H&E-stained section of a sentinel lymph node (breast cancer), from a whole-slide image, viewed at about 2.5×: the field is about 2.0 mm across.
Image:
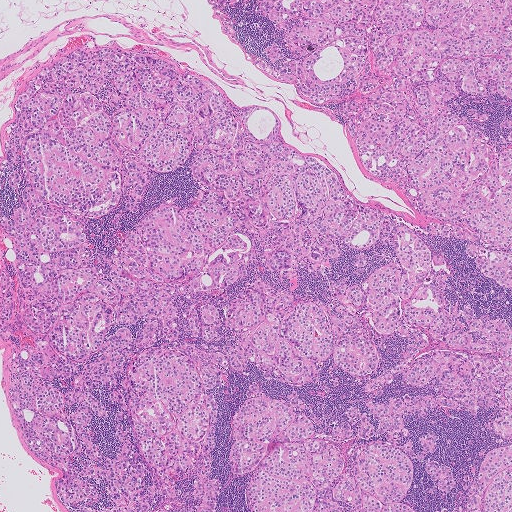
Question:
Outline the metastatic carcinoma in this image, as closed paths of (x, y) pixel coordinates.
Answer:
Three metastatic tumour regions, each outlined as a closed clockwise path in crop pixels (x, y), largest first: region 1: (150, 54), (265, 106), (444, 253), (444, 296), (511, 318), (511, 437), (490, 409), (407, 418), (455, 468), (442, 493), (414, 463), (417, 511), (247, 511), (251, 381), (328, 424), (361, 399), (338, 366), (248, 371), (216, 397), (220, 511), (61, 511), (0, 338), (6, 139), (46, 64); region 2: (217, 0), (511, 0), (511, 102), (454, 104), (483, 108), (489, 134), (511, 122), (511, 291), (480, 281), (458, 243), (432, 234), (410, 197), (372, 178), (335, 112), (263, 68), (257, 55), (275, 33), (240, 9), (231, 37); region 3: (510, 444), (511, 511), (425, 511), (458, 495), (465, 467), (471, 455), (485, 455), (496, 445).
About 85% of this field is tumour.